Question: 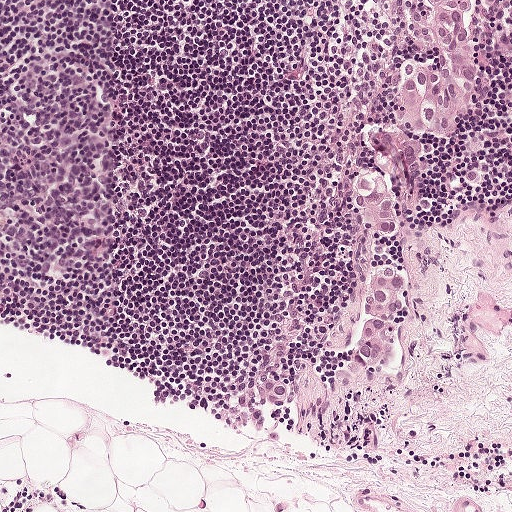
A 0.5-mm field of an H&E-stained sentinel lymph node from a breast-cancer patient (whole-slide image), shown at about 10×.
Estimate the proportion of this field that is metastatic tumour.

Choices:
 (A) none: no tumour is outlined
 (B) about 25% to 45%
 (C) about 10% to 20%
 (D) about 5% or less
 (E) about 50% or more

Answer: (D) about 5% or less
About 5% of the field is tumour.
The outlined metastatic tumour's edge, as a closed clockwise path of 24 points: (418, 0), (474, 0), (466, 17), (474, 104), (460, 136), (425, 150), (429, 182), (421, 198), (389, 237), (373, 246), (375, 261), (402, 276), (400, 324), (383, 369), (365, 372), (351, 356), (362, 306), (352, 192), (360, 171), (372, 164), (369, 137), (392, 125), (406, 50), (418, 40).